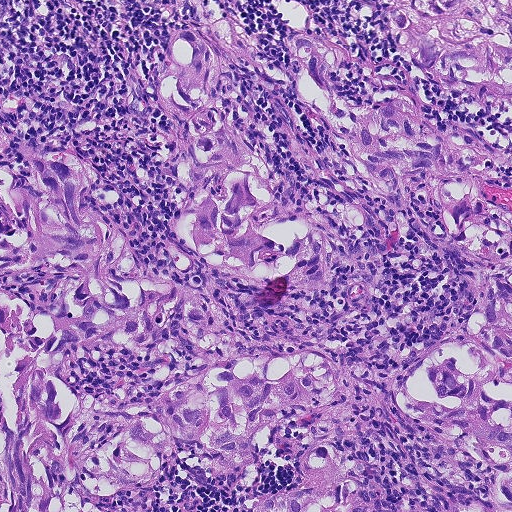
Lymph node section stained with H&E, from a whole-slide image of a breast-cancer sentinel node. Magnification about 10×, about 0.46 mm across the frame.
Boundaries of five metastatic tumour regions, simplified and listed clockwise, largest first: region 1: (0, 133), (91, 164), (95, 202), (138, 265), (200, 291), (242, 344), (335, 353), (348, 392), (346, 448), (405, 511), (0, 511); region 2: (285, 36), (313, 36), (336, 54), (346, 110), (415, 93), (438, 128), (466, 126), (511, 154), (496, 170), (463, 170), (507, 225), (511, 511), (494, 511), (498, 472), (457, 450), (466, 477), (457, 476), (436, 456), (432, 428), (395, 405), (416, 358), (455, 342), (473, 318), (478, 305), (469, 276), (496, 266), (449, 234), (436, 192), (444, 180), (419, 177), (397, 198), (384, 195), (350, 143), (295, 90), (299, 74); region 3: (216, 6), (240, 39), (240, 60), (224, 71), (220, 90), (224, 115), (263, 160), (279, 200), (329, 231), (337, 270), (334, 291), (315, 294), (235, 280), (190, 263), (178, 247), (170, 228), (172, 210), (186, 197), (182, 140), (177, 122), (150, 91), (170, 35), (197, 7); region 4: (355, 0), (511, 0), (511, 126), (422, 74), (381, 21), (368, 23), (352, 15); region 5: (466, 484), (479, 490), (475, 503), (462, 508), (466, 511), (439, 511), (441, 496), (451, 485).
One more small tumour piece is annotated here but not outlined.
About 60% of the image area is annotated as tumour.